Question: 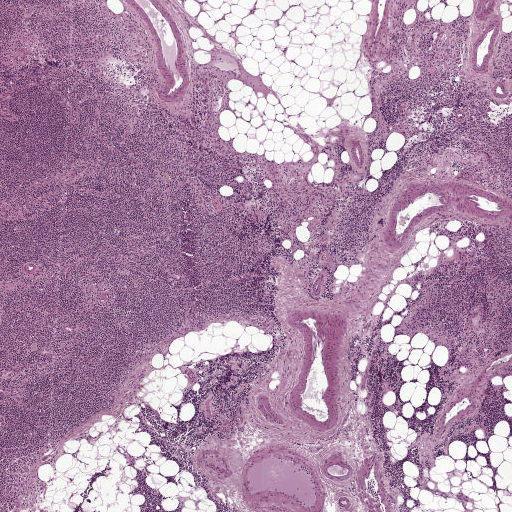
Which magnification is this H&E lymph node field most likely shown at?

Choices:
 (A) about 5×
 (B) about 20×
 (C) about 40×
 (D) about 2.5×
 (E) about 10×

Answer: (D) about 2.5×
A 2.0-mm field of an H&E-stained sentinel lymph node from a breast-cancer patient (whole-slide image), shown at about 2.5×.